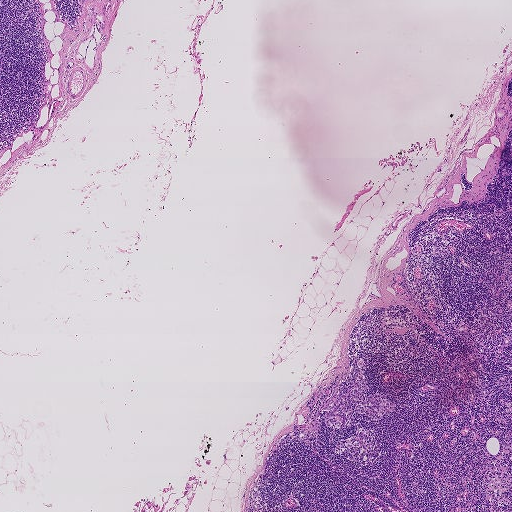
This is a crop of a whole-slide image: an H&E-stained breast-cancer sentinel lymph node section at roughly 2.5× magnification (the crop spans about 1.9 mm).
Tumour region outline (a closed clockwise path, crop pixels): (359, 368), (368, 377), (366, 382), (372, 385), (364, 393), (385, 394), (395, 405), (394, 410), (391, 415), (384, 414), (375, 420), (355, 412), (350, 426), (340, 429), (327, 427), (325, 411), (331, 412), (336, 399), (354, 387), (349, 382).
Tumour covers under 5% of the frame.